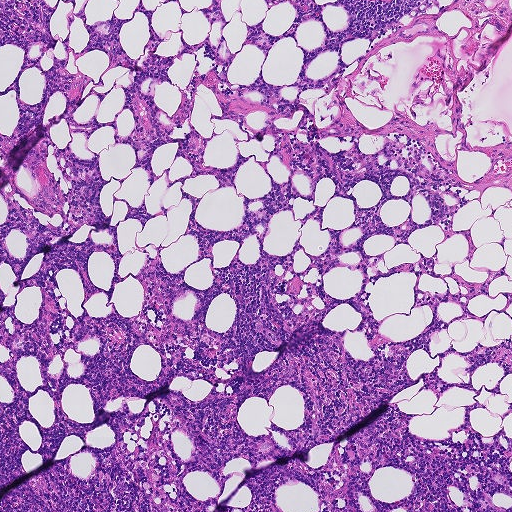
H&E-stained section of a sentinel lymph node (breast cancer), from a whole-slide image, viewed at about 5×: the field is about 0.93 mm across.
Question: Is there metastatic carcinoma in this field?
Answer: No: no metastatic tumour is outlined anywhere in this field.